H&E-stained section of a sentinel lymph node (breast cancer), from a whole-slide image, viewed at about 2.5×: the field is about 1.9 mm across.
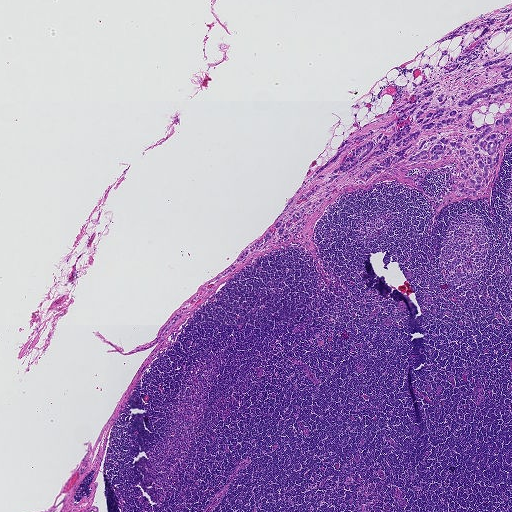
Metastatic tumour is annotated in this field.
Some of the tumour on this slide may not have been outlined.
Metastatic tumour outline, simplified to 23 points and listed clockwise in crop pixels (x, y): (511, 2), (511, 137), (482, 199), (452, 199), (454, 181), (446, 166), (424, 178), (424, 195), (390, 177), (347, 186), (284, 241), (235, 260), (344, 140), (392, 119), (394, 105), (440, 71), (447, 60), (436, 68), (442, 48), (451, 57), (460, 50), (460, 36), (434, 41).
About 10% of the image area is annotated as tumour.